Image:
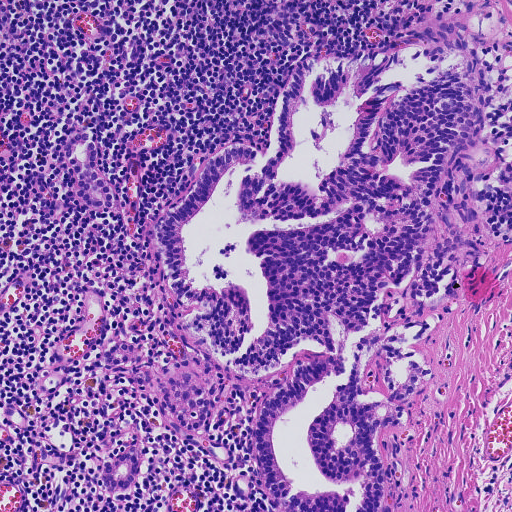
A 0.46-mm field of an H&E-stained sentinel lymph node from a breast-cancer patient (whole-slide image), shown at about 10×.
Question:
Show where the tumour is in this image.
Answer:
Outlines of five tumour regions, largest first (closed clockwise paths, crop pixels): region 1: (477, 0), (499, 159), (489, 250), (409, 346), (432, 376), (408, 424), (378, 431), (393, 511), (271, 499), (258, 415), (327, 350), (304, 341), (238, 374), (185, 328), (155, 230), (212, 155), (264, 156), (306, 56), (375, 50); region 2: (187, 360), (207, 383), (213, 396), (213, 411), (204, 423), (191, 429), (178, 425), (168, 414), (159, 393), (165, 380), (174, 368); region 3: (88, 133), (98, 146), (94, 161), (113, 186), (117, 201), (105, 210), (90, 210), (78, 200), (74, 171), (63, 159), (61, 144), (73, 134); region 4: (115, 337), (131, 341), (144, 350), (138, 365), (152, 368), (155, 384), (141, 389), (129, 380), (134, 366), (121, 369), (106, 364), (104, 349); region 5: (136, 444), (140, 462), (140, 475), (133, 488), (114, 493), (102, 485), (100, 470), (110, 459).
About 45% of the image area is annotated as tumour.

Image:
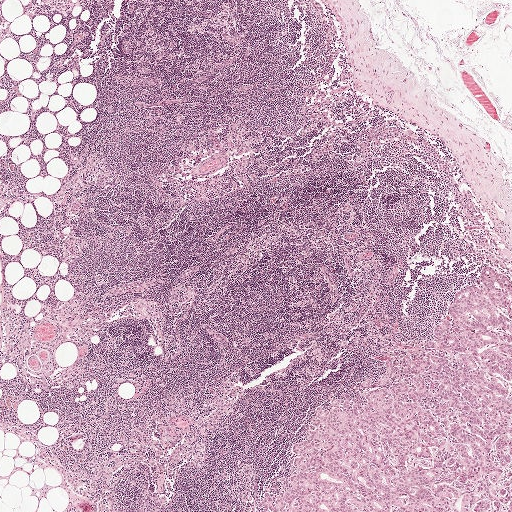
A 2.0-mm field of an H&E-stained sentinel lymph node from a breast-cancer patient (whole-slide image), shown at about 2.5×.
Question:
Show where the tumour is in this image.
Answer:
One metastatic tumour region; its boundary, reduced to 23 corners and listed clockwise: (483, 269), (504, 272), (511, 288), (511, 511), (259, 509), (267, 494), (278, 497), (286, 479), (288, 486), (294, 448), (310, 438), (315, 411), (331, 411), (337, 397), (366, 406), (357, 393), (378, 389), (360, 382), (377, 381), (394, 357), (421, 353), (452, 295), (480, 287).
About 15% of this field is tumour.

Image:
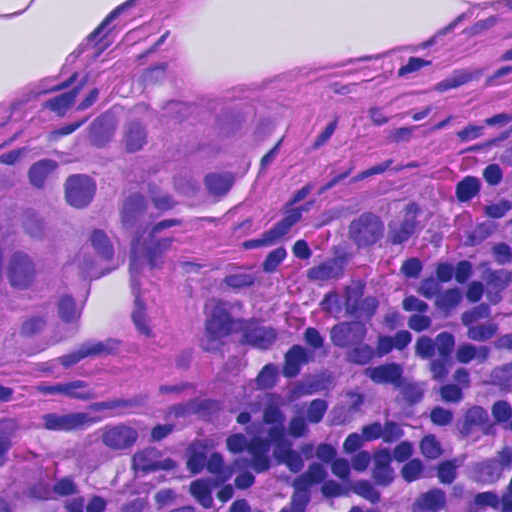
Lymph node section stained with H&E, from a whole-slide image of a breast-cancer sentinel node. Magnification about 40×, about 0.12 mm across the frame.
Question:
Show where the tumour is in this image.
Answer:
One metastatic tumour region; its boundary, reduced to 13 corners and listed clockwise: (195, 86), (299, 102), (288, 141), (260, 155), (245, 197), (216, 217), (181, 217), (148, 241), (75, 340), (0, 370), (0, 141), (84, 124), (108, 102).
About 15% of this field is tumour.

Image:
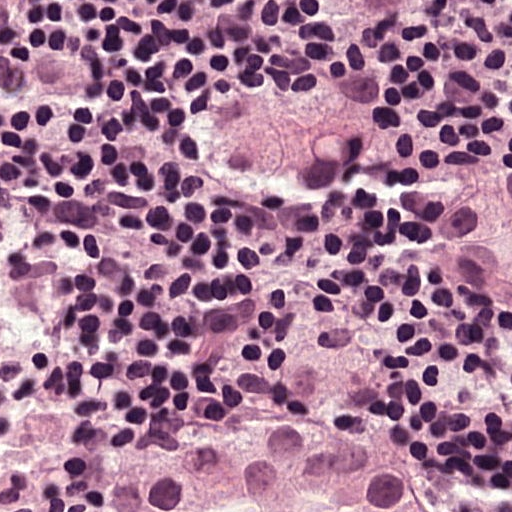
This is a crop of a whole-slide image: an H&E-stained breast-cancer sentinel lymph node section at roughly 40× magnification (the crop spans about 0.12 mm).
Question:
Show where the tumour is in this image.
Answer:
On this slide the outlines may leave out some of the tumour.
Boundaries of six metastatic tumour regions, simplified and listed clockwise, largest first: region 1: (351, 303), (388, 321), (384, 365), (333, 400), (403, 434), (431, 498), (447, 511), (99, 511), (159, 416), (318, 399), (263, 359), (287, 311); region 2: (378, 62), (412, 120), (351, 197), (300, 198), (239, 191), (196, 152), (186, 99), (231, 89), (304, 89), (334, 70); region 3: (511, 149), (511, 324), (441, 283), (420, 223), (457, 166); region 4: (0, 0), (21, 0), (28, 10), (91, 62), (89, 104), (0, 97); region 5: (320, 0), (426, 0), (391, 30), (348, 29), (320, 3); region 6: (186, 0), (233, 0), (225, 8).
About 30% of the image area is annotated as tumour.